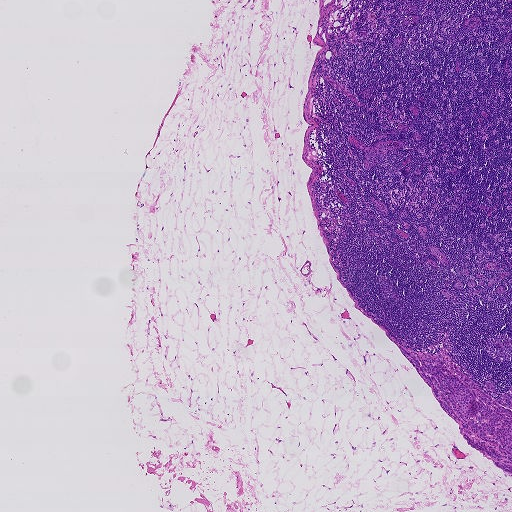
A 1.9-mm field of an H&E-stained sentinel lymph node from a breast-cancer patient (whole-slide image), shown at about 2.5×.
Tumour region outline (a closed clockwise path, crop pixels): (386, 333), (404, 347), (444, 354), (485, 392), (493, 399), (511, 392), (511, 477), (470, 446), (456, 422), (443, 410), (430, 387).
The annotated tumour makes up under 5% of the crop.